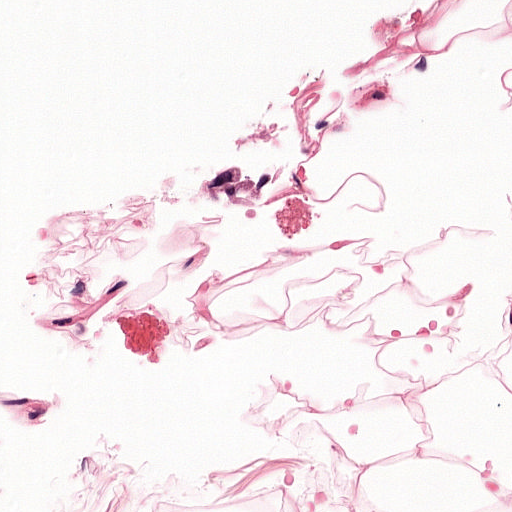
Lymph node section stained with H&E, from a whole-slide image of a breast-cancer sentinel node. Magnification about 20×, about 0.25 mm across the frame.
Question: Trace the edge of each tumour region in this crop, as (x, y) pixel points.
Answer: Metastatic tumour outline, simplified to 13 points and listed clockwise in crop pixels (x, y): (232, 164), (244, 166), (249, 178), (271, 172), (271, 186), (258, 198), (249, 198), (238, 192), (236, 204), (219, 196), (208, 203), (200, 184), (216, 172).
Under 5% of this field is tumour.